This is a crop of a whole-slide image: an H&E-stained breast-cancer sentinel lymph node section at roughly 10× magnification (the crop spans about 0.5 mm).
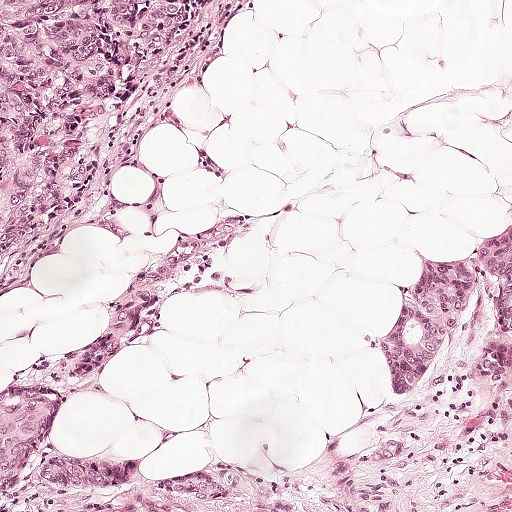
Question: Where is the metastatic tumour in this field?
Answer: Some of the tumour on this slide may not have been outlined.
The outlined metastatic tumour's edge, as a closed clockwise path of 13 points: (0, 0), (278, 0), (222, 99), (184, 131), (131, 211), (99, 296), (99, 344), (259, 339), (511, 216), (511, 428), (488, 452), (467, 510), (0, 511).
About 60% of the image area is annotated as tumour.